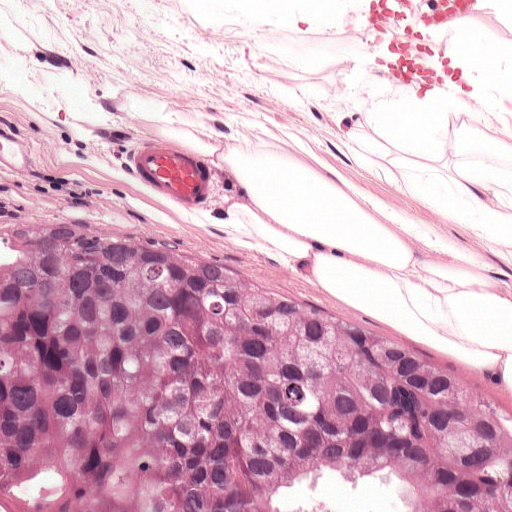
A 0.25-mm field of an H&E-stained sentinel lymph node from a breast-cancer patient (whole-slide image), shown at about 20×.
The outlined metastatic tumour's edge, as a closed clockwise path of 7 points: (0, 214), (134, 222), (226, 242), (311, 281), (511, 411), (511, 511), (0, 511).
About 45% of the image area is annotated as tumour.